Question: 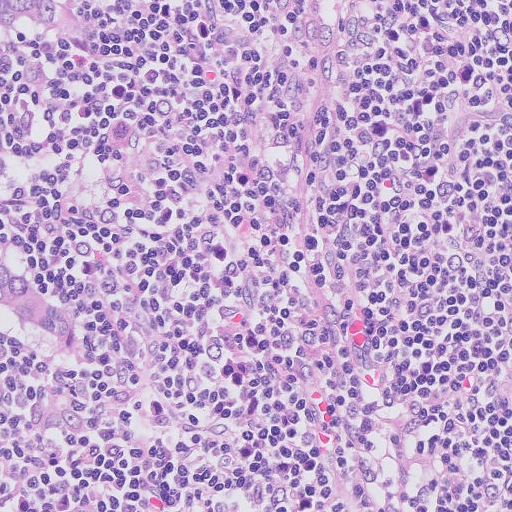
Lymph node section stained with H&E, from a whole-slide image of a breast-cancer sentinel node. Magnification about 20×, about 0.26 mm across the frame.
About how much of this crop is taken up by metastatic carcinoma?

Choices:
 (A) about 5% or less
 (B) about 50% or more
 (C) about 10% to 20%
 (D) about 25% to 45%
 (E) none: no tumour is outlined

Answer: (C) about 10% to 20%
About 15% of the field is tumour.
The outlined metastatic tumour's edge, as a closed clockwise path of 6 points: (0, 0), (56, 0), (42, 220), (87, 330), (91, 511), (0, 511).
Question: 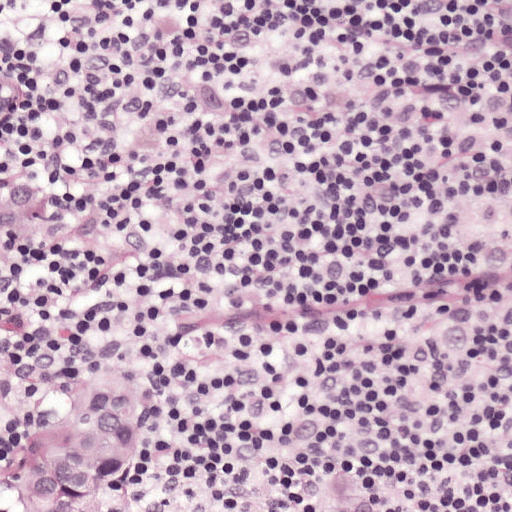
This is a crop of a whole-slide image: an H&E-stained breast-cancer sentinel lymph node section at roughly 20× magnification (the crop spans about 0.25 mm).
About how much of this crop is taken up by metastatic carcinoma?

Choices:
 (A) about 25% to 45%
 (B) about 5% or less
 (C) about 10% to 20%
 (D) about 50% or more
 (E) none: no tumour is outlined

Answer: (C) about 10% to 20%
About 15% of the field is tumour.
Boundaries of two metastatic tumour regions, simplified and listed clockwise, largest first: region 1: (104, 352), (153, 373), (176, 429), (140, 470), (86, 509), (14, 511), (0, 503), (0, 423), (56, 364); region 2: (0, 73), (34, 84), (36, 152), (86, 196), (125, 185), (125, 236), (82, 259), (31, 266), (0, 263).
Question: 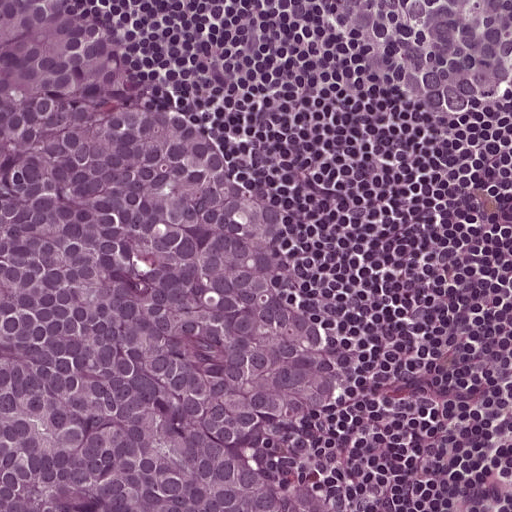
Lymph node section stained with H&E, from a whole-slide image of a breast-cancer sentinel node. Magnification about 20×, about 0.25 mm across the frame.
About how much of this crop is taken up by metastatic carcinoma?

Choices:
 (A) about 50% or more
 (B) about 5% or less
 (C) none: no tumour is outlined
 (D) about 25% to 45%
 (E) about 10% to 20%

Answer: (A) about 50% or more
About 55% of the field is tumour.
One metastatic tumour region; its boundary, reduced to 9 corners and listed clockwise: (0, 0), (96, 1), (158, 54), (178, 92), (272, 162), (346, 350), (330, 471), (345, 508), (0, 511).
Question: 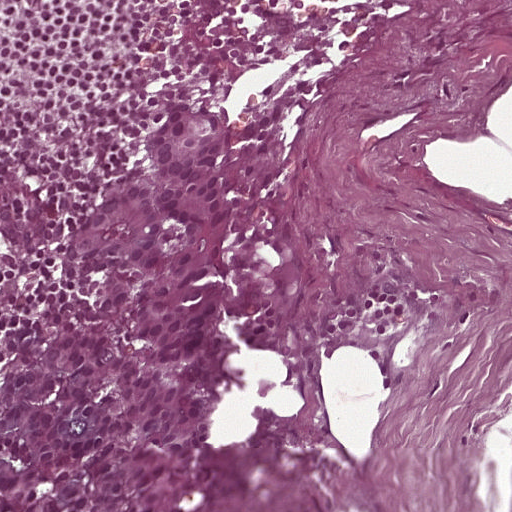
A 0.25-mm field of an H&E-stained sentinel lymph node from a breast-cancer patient (whole-slide image), shown at about 20×.
About how much of this crop is taken up by metastatic carcinoma?

Choices:
 (A) about 50% or more
 (B) about 10% to 20%
 (C) none: no tumour is outlined
 (D) about 25% to 45%
 (E) about 5% or less

Answer: (D) about 25% to 45%
About 35% of the field is tumour.
One metastatic tumour region; its boundary, reduced to 19 corners and listed clockwise: (180, 89), (287, 112), (294, 142), (282, 236), (290, 272), (279, 306), (280, 336), (297, 353), (293, 362), (260, 346), (238, 350), (185, 511), (0, 511), (0, 353), (44, 281), (43, 220), (88, 207), (128, 164), (146, 94).